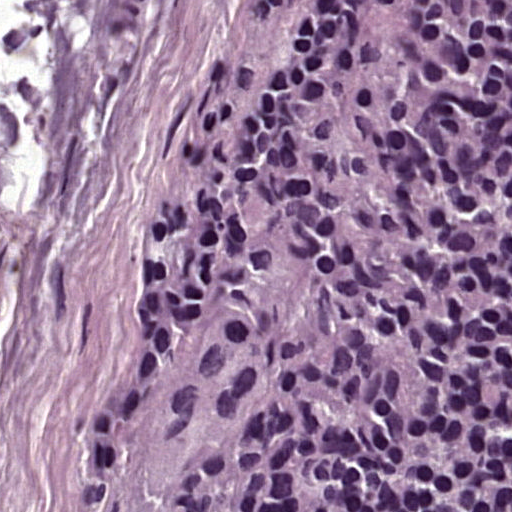
This is a crop of a whole-slide image: an H&E-stained breast-cancer sentinel lymph node section at roughly 40× magnification (the crop spans about 0.12 mm).
Metastatic tumour outline, simplified to 7 points and listed clockwise in crop pixels (x, y): (241, 292), (270, 333), (269, 405), (153, 511), (114, 511), (125, 427), (173, 351).
About 5% of the image area is annotated as tumour.